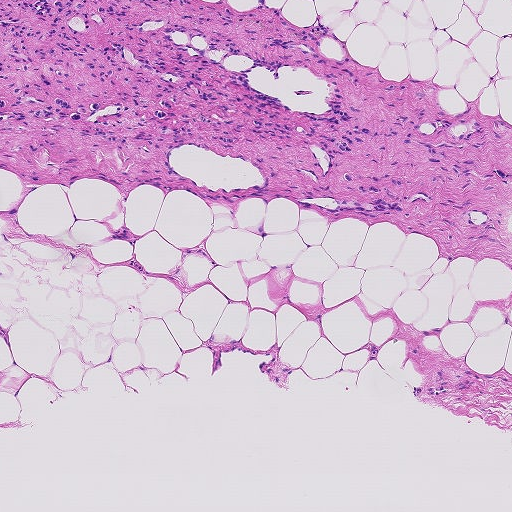
H&E-stained section of a sentinel lymph node (breast cancer), from a whole-slide image, viewed at about 5×: the field is about 0.93 mm across.
Question: Is there metastatic carcinoma in this field?
Answer: Yes.
Tumour region outline (a closed clockwise path, crop pixels): (0, 0), (190, 0), (172, 4), (200, 21), (314, 49), (339, 76), (345, 104), (379, 134), (353, 149), (354, 163), (405, 212), (376, 210), (381, 194), (346, 182), (347, 153), (216, 138), (118, 140), (4, 122).
About 15% of the image area is annotated as tumour.